Question: 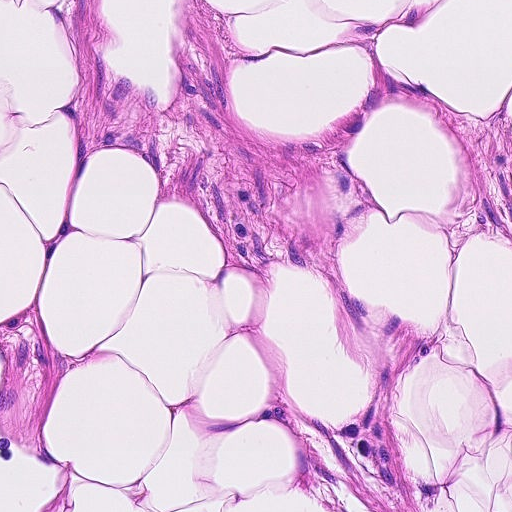
About what magnification does this crop show?

Choices:
 (A) about 20×
 (B) about 40×
 (C) about 2.5×
 (D) about 10×
 (E) about 5×

Answer: (A) about 20×
A 0.23-mm field of an H&E-stained sentinel lymph node from a breast-cancer patient (whole-slide image), shown at about 20×.